Question: 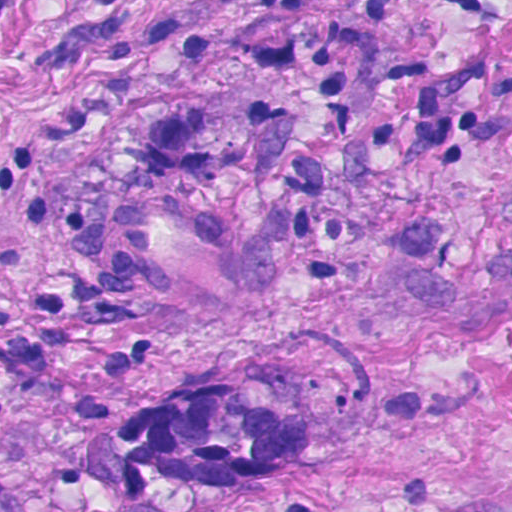
Which magnification is this H&E lymph node field most likely shown at?

Choices:
 (A) about 20×
 (B) about 5×
 (C) about 2.5×
 (D) about 10×
 (E) about 40×

Answer: (E) about 40×
A 0.12-mm field of an H&E-stained sentinel lymph node from a breast-cancer patient (whole-slide image), shown at about 40×.
The outlined metastatic tumour's edge, as a closed clockwise path of 11 points: (195, 378), (229, 383), (290, 405), (315, 425), (303, 455), (243, 483), (211, 485), (154, 478), (125, 463), (112, 433), (134, 409).
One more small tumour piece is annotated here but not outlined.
The annotated tumour makes up about 10% of the crop.